Image:
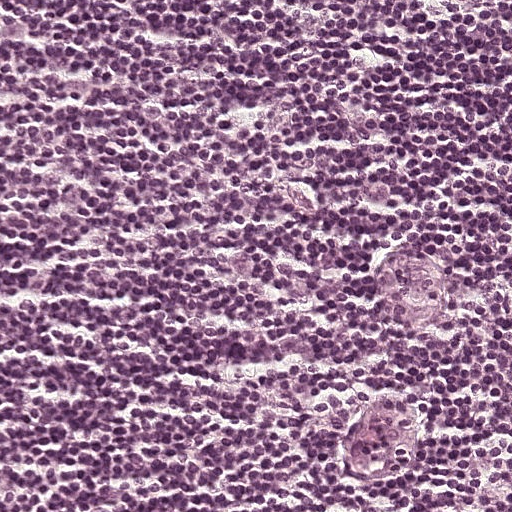
Lymph node section stained with H&E, from a whole-slide image of a breast-cancer sentinel node. Magnification about 20×, about 0.25 mm across the frame.
Question:
Does this lymph node field contain metastatic tumour?
Answer:
No, this field holds no outlined metastasis.